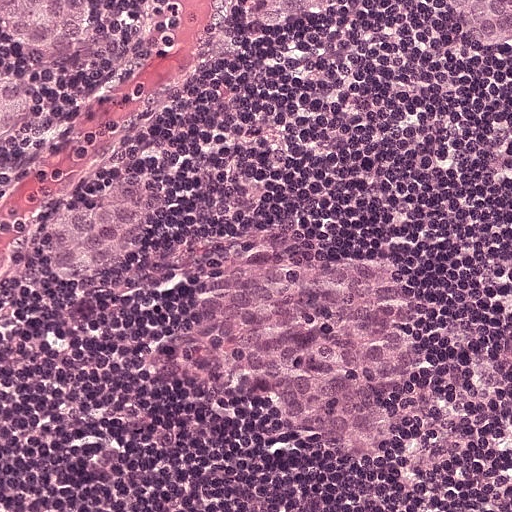
A 0.25-mm field of an H&E-stained sentinel lymph node from a breast-cancer patient (whole-slide image), shown at about 20×.
Boundaries of six metastatic tumour regions, simplified and listed clockwise, largest first: region 1: (236, 229), (294, 253), (356, 251), (399, 264), (410, 282), (421, 372), (392, 398), (384, 464), (330, 462), (240, 405), (184, 386), (170, 358), (170, 325), (186, 286), (168, 262); region 2: (114, 155), (146, 162), (160, 170), (163, 188), (163, 201), (138, 225), (130, 251), (103, 262), (94, 276), (36, 260), (30, 250), (32, 225), (51, 194), (60, 182); region 3: (93, 0), (92, 27), (86, 44), (72, 51), (64, 58), (55, 58), (10, 44), (0, 24), (0, 1); region 4: (0, 62), (24, 70), (25, 74), (36, 82), (41, 100), (41, 116), (32, 138), (14, 150), (0, 150); region 5: (232, 0), (335, 0), (330, 5), (329, 10), (320, 18), (290, 24), (274, 32), (251, 31), (251, 29), (236, 24), (230, 3); region 6: (462, 0), (511, 0), (511, 52), (498, 51), (466, 40), (462, 32).
About 25% of the image area is annotated as tumour.